Question: 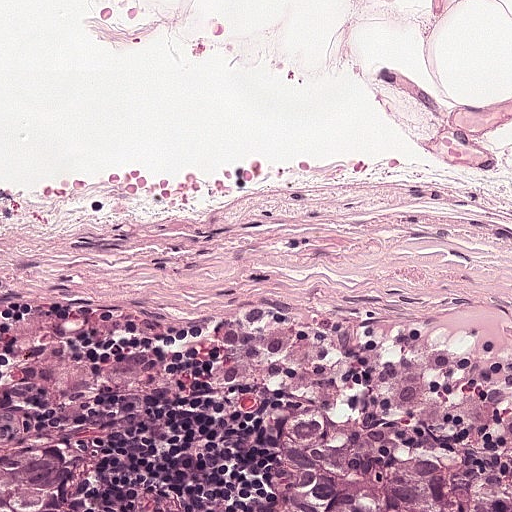
H&E-stained section of a sentinel lymph node (breast cancer), from a whole-slide image, viewed at about 20×: the field is about 0.25 mm across.
What fraction of the image area is metastatic tumour?

Choices:
 (A) about 25% to 45%
 (B) about 10% to 20%
 (C) none: no tumour is outlined
 (D) about 50% or more
 (E) about 5% or less

Answer: (B) about 10% to 20%
About 15% of the field is tumour.
Outlines of two tumour regions, largest first (closed clockwise paths, crop pixels): region 1: (300, 371), (425, 387), (510, 408), (511, 511), (283, 511), (284, 477), (302, 438), (228, 418), (221, 392), (248, 372); region 2: (0, 478), (30, 478), (64, 488), (74, 494), (75, 511), (0, 511).